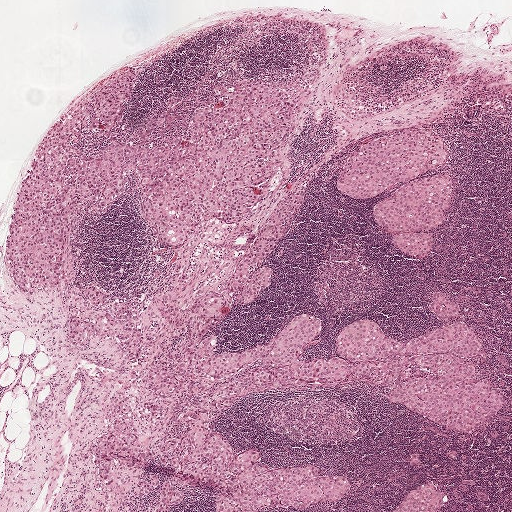
Lymph node section stained with H&E, from a whole-slide image of a breast-cancer sentinel node. Magnification about 2.5×, about 2.0 mm across the frame.
Outlines of the eight largest metastatic tumour regions, each a closed clockwise path in crop pixels (x, y), largest first: region 1: (136, 64), (141, 78), (120, 121), (79, 136), (85, 151), (130, 133), (146, 112), (165, 109), (170, 94), (178, 102), (168, 108), (187, 120), (149, 142), (183, 132), (196, 106), (215, 99), (217, 81), (233, 89), (260, 75), (294, 95), (292, 134), (256, 206), (237, 219), (210, 218), (182, 245), (167, 245), (141, 210), (134, 171), (113, 202), (79, 212), (63, 252), (64, 280), (22, 292), (7, 249), (22, 178), (52, 121), (115, 68); region 2: (353, 319), (376, 320), (387, 336), (408, 342), (458, 320), (473, 328), (485, 348), (480, 356), (464, 360), (476, 374), (491, 382), (504, 405), (483, 427), (462, 430), (390, 399), (386, 394), (390, 386), (364, 377), (255, 384), (254, 367), (284, 367), (297, 359), (338, 354), (338, 331); region 3: (197, 406), (210, 414), (209, 426), (228, 438), (234, 454), (249, 446), (261, 462), (313, 463), (316, 474), (336, 473), (351, 485), (333, 500), (215, 511), (209, 481), (175, 484), (177, 463), (162, 462), (158, 442), (187, 429), (177, 415); region 4: (416, 126), (434, 129), (439, 132), (446, 150), (445, 162), (397, 182), (376, 196), (354, 197), (337, 188), (346, 157), (354, 148), (372, 138); region 5: (301, 313), (320, 317), (319, 334), (312, 342), (304, 344), (302, 352), (293, 359), (284, 364), (272, 365), (265, 362), (261, 357), (226, 378), (210, 379), (193, 375), (188, 370), (185, 358), (194, 342), (206, 335), (215, 334), (213, 351), (227, 352), (261, 343), (284, 322); region 6: (296, 185), (303, 185), (306, 188), (306, 195), (290, 225), (258, 265), (268, 264), (271, 267), (269, 282), (253, 297), (239, 303), (235, 299), (238, 289), (225, 286), (228, 278), (238, 257), (245, 251), (259, 220), (275, 198); region 7: (437, 172), (445, 172), (450, 176), (450, 200), (442, 222), (436, 228), (403, 230), (384, 228), (376, 222), (370, 213), (372, 205), (393, 192), (397, 186), (419, 176); region 8: (124, 405), (129, 405), (134, 419), (137, 439), (142, 445), (142, 449), (136, 457), (129, 457), (114, 452), (109, 453), (107, 465), (112, 479), (107, 482), (94, 462), (90, 444), (112, 425), (118, 410).
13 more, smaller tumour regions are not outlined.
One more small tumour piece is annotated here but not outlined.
About 30% of the image area is annotated as tumour.